A 0.23-mm field of an H&E-stained sentinel lymph node from a breast-cancer patient (whole-slide image), shown at about 20×.
Image:
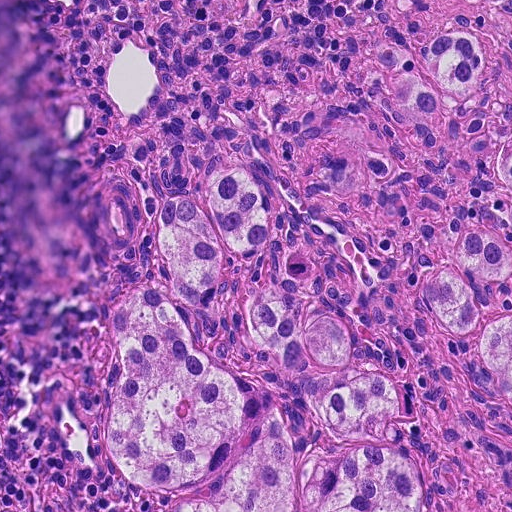
Question:
Where is the metastatic tumour in this field?
Answer:
Five metastatic tumour regions, each outlined as a closed clockwise path in crop pixels (x, y), largest first: region 1: (232, 166), (258, 178), (272, 234), (255, 257), (227, 252), (220, 288), (280, 290), (349, 326), (350, 354), (399, 382), (414, 408), (407, 436), (421, 511), (173, 511), (178, 498), (139, 490), (114, 472), (100, 446), (115, 299), (139, 284), (168, 284), (149, 215), (170, 196), (198, 197); region 2: (450, 210), (468, 227), (493, 230), (511, 237), (511, 418), (482, 370), (474, 343), (450, 334), (430, 318), (420, 295), (420, 274), (442, 262), (438, 234); region 3: (464, 29), (486, 42), (486, 67), (470, 89), (442, 92), (448, 112), (424, 117), (400, 108), (376, 64), (386, 40), (409, 52), (424, 74), (420, 50), (439, 33); region 4: (511, 126), (511, 189), (496, 176), (490, 151), (505, 130); region 5: (504, 0), (511, 0), (511, 49), (510, 46), (495, 14).
The annotated tumour makes up about 35% of the crop.